Image:
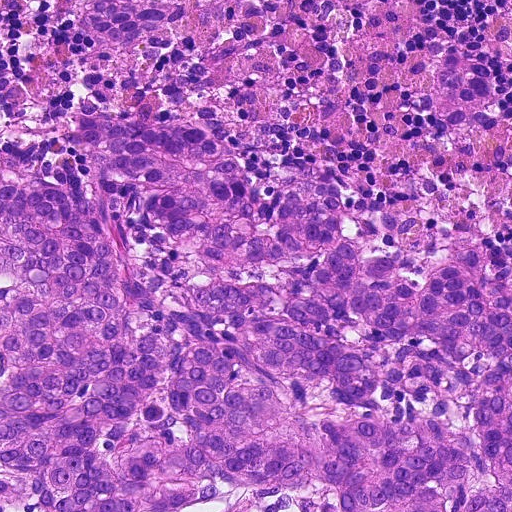
H&E-stained section of a sentinel lymph node (breast cancer), from a whole-slide image, viewed at about 20×: the field is about 0.23 mm across.
Question:
Which parts of this field are metastatic tumour? Answer with the outline of each region, in pixels.
Answer:
Tumour region outline (a closed clockwise path, crop pixels): (85, 0), (196, 6), (192, 28), (132, 56), (134, 97), (214, 132), (271, 212), (290, 174), (332, 158), (375, 235), (370, 253), (458, 257), (507, 275), (511, 511), (0, 511), (0, 141), (22, 141), (46, 183), (83, 200), (61, 111), (94, 76).
Tumour covers about 65% of the frame.